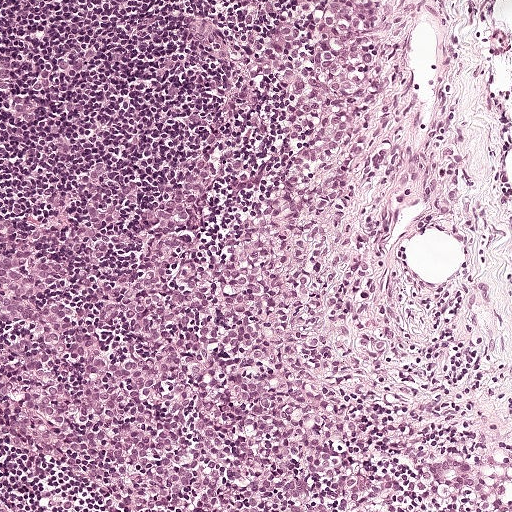
A 0.5-mm field of an H&E-stained sentinel lymph node from a breast-cancer patient (whole-slide image), shown at about 10×.
Metastatic tumour outline, simplified to 18 points and listed clockwise in crop pixels (x, y): (297, 0), (407, 0), (366, 120), (276, 273), (271, 334), (294, 361), (456, 444), (482, 475), (476, 498), (454, 492), (413, 511), (121, 504), (0, 432), (0, 208), (107, 166), (172, 178), (208, 165), (257, 109).
About 50% of this field is tumour.